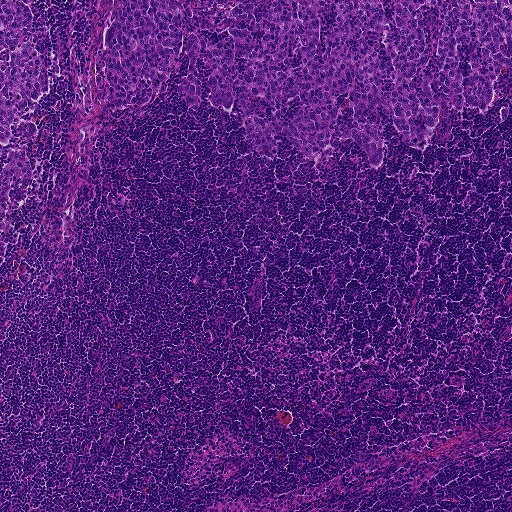
H&E-stained section of a sentinel lymph node (breast cancer), from a whole-slide image, viewed at about 5×: the field is about 0.93 mm across.
Three metastatic tumour regions, each outlined as a closed clockwise path in crop pixels (x, y), largest first: region 1: (511, 0), (511, 71), (504, 64), (487, 108), (462, 96), (455, 108), (437, 76), (436, 10), (420, 5), (424, 70), (440, 103), (425, 149), (402, 142), (376, 104), (376, 167), (338, 134), (324, 161), (277, 134), (268, 157), (243, 123), (271, 120), (267, 102), (250, 95), (246, 115), (236, 92), (230, 109), (213, 105), (202, 46), (195, 112), (177, 87), (189, 67), (185, 54), (152, 102), (113, 109), (100, 55), (116, 6); region 2: (0, 0), (21, 0), (30, 9), (33, 41), (38, 50), (56, 62), (57, 73), (46, 90), (18, 119), (38, 126), (35, 136), (25, 140), (14, 136), (0, 151); region 3: (26, 149), (31, 159), (32, 180), (14, 213), (4, 216), (10, 225), (1, 234), (0, 174), (11, 157).
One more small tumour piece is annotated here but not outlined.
About 20% of this field is tumour.